Question: 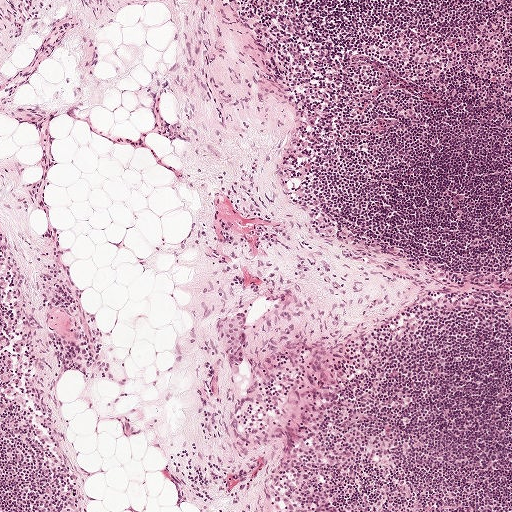
About what magnification does this crop show?

Choices:
 (A) about 10×
 (B) about 20×
 (C) about 40×
 (D) about 5×
 (E) about 2.5×

Answer: (D) about 5×
H&E-stained section of a sentinel lymph node (breast cancer), from a whole-slide image, viewed at about 5×: the field is about 1 mm across.